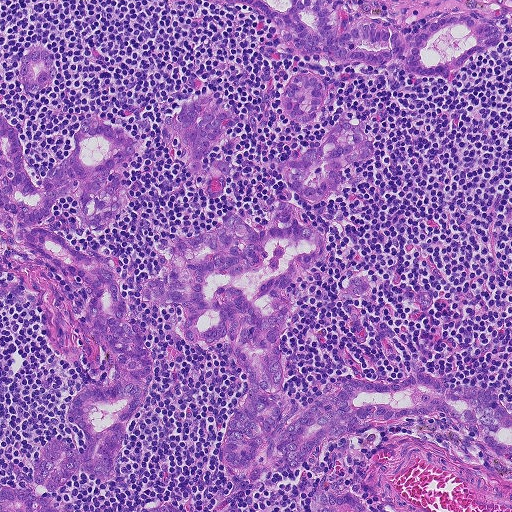
A 0.46-mm field of an H&E-stained sentinel lymph node from a breast-cancer patient (whole-slide image), shown at about 10×.
Question: Is any metastatic breast cancer visible in this crop?
Answer: Yes.
The eight largest tumour regions' boundaries, simplified and listed clockwise, largest first: region 1: (279, 201), (328, 250), (288, 288), (285, 395), (307, 406), (327, 383), (424, 372), (503, 404), (511, 457), (448, 415), (391, 417), (290, 468), (234, 477), (219, 440), (248, 380), (226, 337), (187, 344), (188, 316), (140, 292), (170, 240), (212, 234), (233, 210), (270, 229); region 2: (0, 114), (22, 138), (32, 188), (73, 152), (87, 114), (143, 144), (138, 156), (114, 169), (126, 198), (102, 228), (89, 229), (72, 196), (39, 224), (116, 268), (150, 361), (112, 481), (80, 466), (48, 497), (73, 511), (0, 511), (0, 487), (33, 486), (36, 460), (51, 439), (80, 454), (88, 444), (85, 432), (66, 422), (66, 409), (80, 388), (115, 374), (96, 342), (76, 326), (87, 290), (4, 228); region 3: (199, 0), (337, 0), (330, 22), (334, 34), (363, 23), (376, 24), (409, 41), (430, 24), (466, 12), (493, 23), (501, 32), (500, 44), (479, 59), (456, 74), (432, 77), (407, 70), (399, 60), (373, 68), (298, 56), (286, 51), (275, 28), (256, 10), (244, 4); region 4: (344, 121), (357, 124), (373, 148), (363, 158), (350, 163), (338, 173), (335, 187), (326, 198), (314, 205), (299, 199), (289, 188), (283, 174), (289, 160), (315, 150), (325, 141), (332, 128); region 5: (200, 96), (213, 96), (226, 103), (233, 117), (230, 131), (212, 152), (206, 166), (222, 160), (231, 169), (231, 174), (222, 175), (210, 184), (195, 184), (190, 169), (189, 155), (183, 142), (172, 133), (166, 121), (176, 110); region 6: (312, 74), (324, 81), (325, 95), (314, 120), (299, 121), (287, 114), (280, 102), (288, 85), (298, 76); region 7: (40, 51), (53, 59), (56, 74), (50, 87), (36, 91), (23, 86), (18, 72), (20, 58), (26, 54); region 8: (331, 490), (346, 492), (358, 501), (367, 511), (316, 511), (319, 499).
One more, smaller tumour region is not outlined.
About 30% of this field is tumour.